Question: 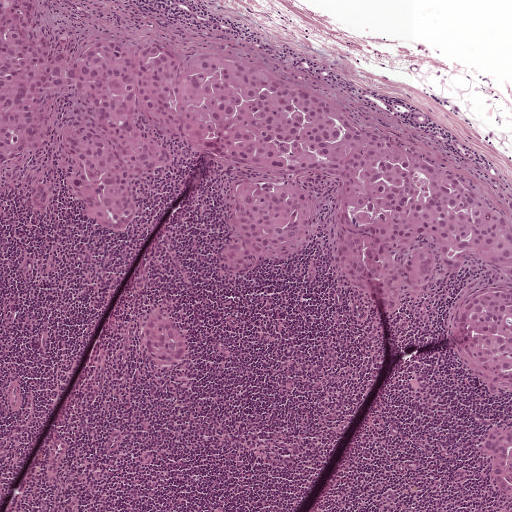
This is a crop of a whole-slide image: an H&E-stained breast-cancer sentinel lymph node section at roughly 5× magnification (the crop spans about 1 mm).
Estimate the proportion of this field that is metastatic tumour.

Choices:
 (A) about 50% or more
 (B) about 10% to 20%
 (C) about 25% to 45%
 (D) none: no tumour is outlined
 (E) about 5% or less

Answer: (C) about 25% to 45%
Boundaries of three metastatic tumour regions, simplified and listed clockwise, largest first: region 1: (0, 0), (38, 0), (42, 28), (72, 46), (139, 33), (267, 60), (439, 154), (511, 212), (511, 396), (485, 391), (463, 371), (446, 327), (473, 284), (510, 279), (481, 260), (387, 316), (336, 272), (336, 222), (318, 195), (295, 257), (233, 276), (219, 266), (232, 189), (285, 177), (217, 161), (141, 117), (171, 155), (122, 234), (105, 236), (77, 215), (64, 182), (62, 97), (44, 158), (56, 208), (47, 222), (25, 197), (0, 198); region 2: (159, 307), (172, 318), (182, 330), (188, 344), (191, 359), (179, 367), (163, 367), (149, 360), (144, 346), (141, 330), (147, 316); region 3: (511, 420), (511, 496), (493, 494), (481, 460), (484, 444), (495, 430).
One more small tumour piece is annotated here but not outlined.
About 35% of the field is tumour.